Question: 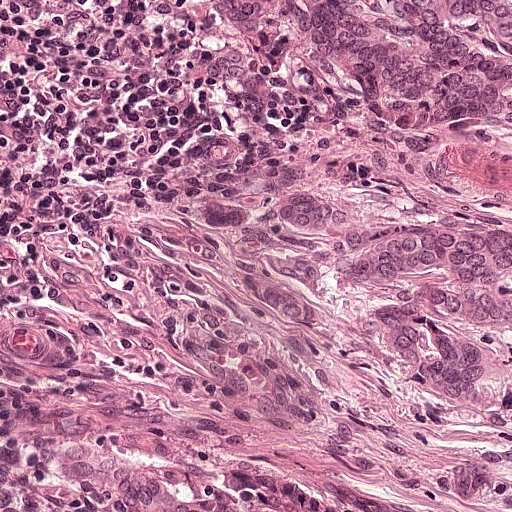
Lymph node section stained with H&E, from a whole-slide image of a breast-cancer sentinel node. Magnification about 20×, about 0.25 mm across the frame.
Estimate the proportion of this field that is metastatic tumour.

Choices:
 (A) about 50% or more
 (B) about 5% or less
 (C) none: no tumour is outlined
 (D) about 25% to 45%
 (E) about 10% to 20%

Answer: (A) about 50% or more
About 55% of the field is tumour.
Metastatic tumour outline, simplified to 11 points and listed clockwise in crop pixels (x, y): (511, 0), (511, 511), (129, 511), (136, 456), (196, 310), (224, 284), (278, 263), (281, 204), (272, 200), (326, 154), (229, 2).